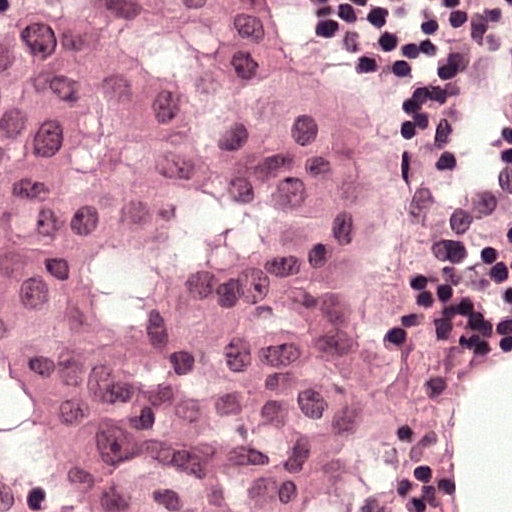
Lymph node section stained with H&E, from a whole-slide image of a breast-cancer sentinel node. Magnification about 40×, about 0.12 mm across the frame.
Metastatic tumour outline, simplified to 10 points and listed clockwise in crop pixels (x, y): (253, 0), (308, 23), (345, 76), (411, 223), (412, 284), (366, 397), (338, 511), (70, 511), (0, 436), (3, 5).
About 70% of the image area is annotated as tumour.